Image:
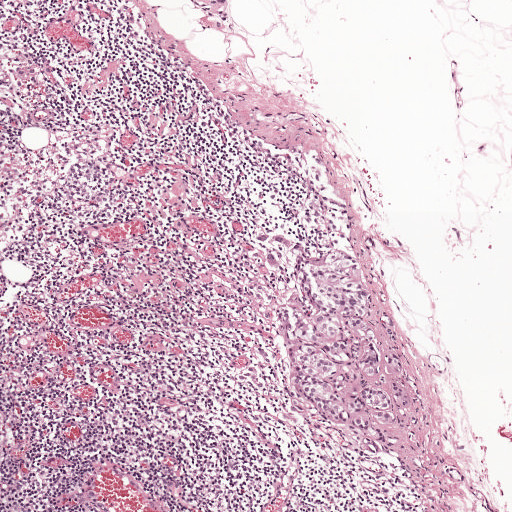
Lymph node section stained with H&E, from a whole-slide image of a breast-cancer sentinel node. Magnification about 5×, about 1 mm across the frame.
Question:
Outline the metastatic carcinoma in this image, as closed paths of (x, y) pixel coordinates.
Answer:
Outlines of four tumour regions, largest first (closed clockwise paths, crop pixels): region 1: (333, 249), (351, 253), (372, 292), (375, 350), (392, 350), (400, 362), (397, 376), (364, 373), (367, 385), (388, 390), (398, 418), (368, 426), (361, 432), (353, 426), (353, 416), (340, 423), (298, 414), (290, 402), (291, 373), (294, 330), (306, 302), (298, 274); region 2: (280, 234), (304, 249), (298, 252), (282, 244), (276, 250), (276, 269), (266, 259), (270, 236); region 3: (391, 380), (407, 387), (414, 401), (406, 407), (398, 402), (392, 391); region 4: (253, 366), (259, 378), (251, 380), (242, 381), (237, 375).
Tumour covers about 5% of the frame.